This is a crop of a whole-slide image: an H&E-stained breast-cancer sentinel lymph node section at roughly 2.5× magnification (the crop spans about 2.0 mm).
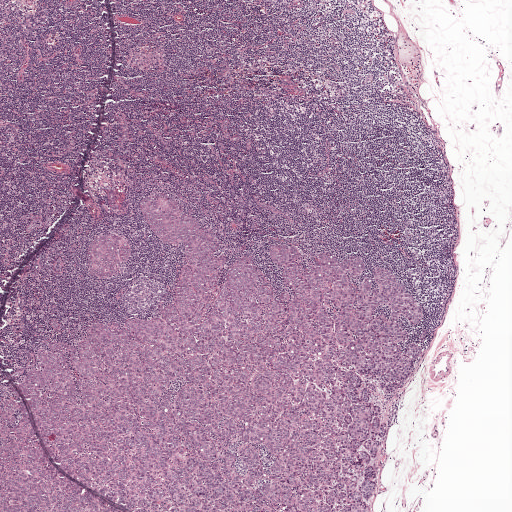
Question: Where is the metastatic tumour in this field?
Answer: Three metastatic tumour regions, each outlined as a closed clockwise path in crop pixels (x, y), largest first: region 1: (176, 194), (228, 257), (219, 288), (250, 254), (287, 306), (295, 297), (294, 290), (268, 255), (282, 243), (418, 303), (399, 397), (372, 393), (370, 507), (0, 511), (0, 383), (169, 307), (184, 248), (139, 208); region 2: (107, 232), (121, 235), (126, 238), (130, 249), (129, 260), (124, 270), (106, 279), (96, 277), (91, 273), (87, 262), (87, 251), (92, 240); region 3: (115, 190), (117, 193), (116, 201), (124, 207), (126, 210), (125, 212), (111, 209), (108, 200), (108, 191).
About 35% of the image area is annotated as tumour.